Image:
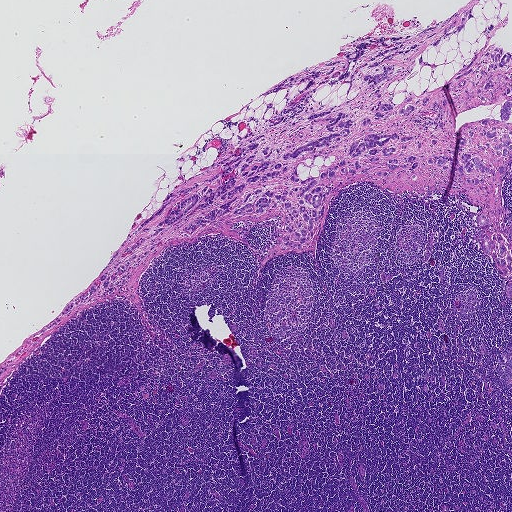
H&E-stained section of a sentinel lymph node (breast cancer), from a whole-slide image, viewed at about 2.5×: the field is about 1.9 mm across.
Question:
Outline the metastatic carcinoma in this image, as closed paths of (x, y) pixel coordinates.
Answer:
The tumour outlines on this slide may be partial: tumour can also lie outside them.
The outlined metastatic tumour's edge, as a closed clockwise path of 35 points: (471, 8), (460, 32), (424, 50), (436, 67), (418, 64), (421, 51), (388, 84), (398, 104), (443, 84), (500, 24), (488, 42), (511, 52), (511, 302), (476, 240), (484, 208), (464, 194), (354, 182), (318, 239), (277, 252), (271, 219), (249, 248), (214, 230), (172, 239), (109, 294), (60, 313), (169, 193), (217, 172), (267, 101), (285, 103), (285, 89), (259, 94), (361, 37), (418, 33), (458, 9), (457, 24).
About 20% of the image area is annotated as tumour.